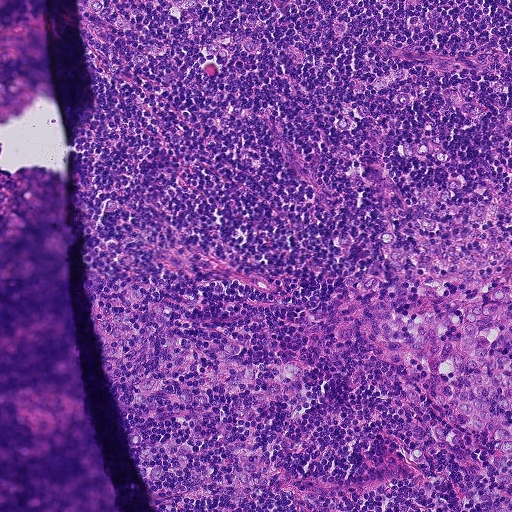
This is a crop of a whole-slide image: an H&E-stained breast-cancer sentinel lymph node section at roughly 10× magnification (the crop spans about 0.46 mm).
Metastatic tumour is annotated in this field.
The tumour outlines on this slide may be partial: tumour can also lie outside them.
Metastatic tumour outline, simplified to 7 points and listed clockwise in crop pixels (x, y): (77, 0), (511, 0), (511, 511), (157, 511), (94, 319), (75, 142), (96, 102).
The annotated tumour makes up about 80% of the crop.